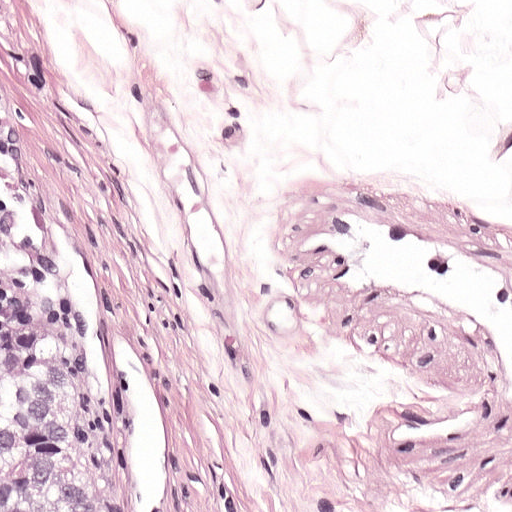
Lymph node section stained with H&E, from a whole-slide image of a breast-cancer sentinel node. Magnification about 20×, about 0.25 mm across the frame.
One metastatic tumour region; its boundary, reduced to 6 corners and listed clockwise: (0, 226), (58, 258), (96, 313), (137, 454), (143, 511), (0, 511).
Tumour covers about 10% of the frame.